H&E-stained section of a sentinel lymph node (breast cancer), from a whole-slide image, viewed at about 10×: the field is about 0.5 mm across.
Image:
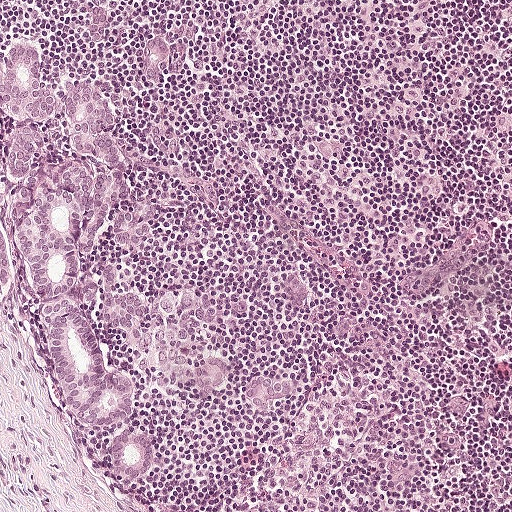
Question:
Is any metastatic breast cancer visible in this crop?
Answer:
Yes.
Six metastatic tumour regions, each outlined as a closed clockwise path in crop pixels (x, y), largest first: region 1: (21, 39), (48, 91), (82, 74), (112, 85), (135, 193), (154, 206), (152, 246), (109, 256), (148, 323), (97, 324), (138, 387), (136, 417), (155, 439), (148, 477), (116, 473), (58, 408), (22, 290), (3, 298), (0, 45); region 2: (167, 290), (180, 297), (184, 291), (191, 291), (204, 306), (204, 319), (197, 333), (184, 340), (167, 340), (186, 358), (186, 371), (182, 375), (153, 365), (144, 370), (137, 366), (140, 354), (138, 340), (146, 331), (164, 321), (160, 303); region 3: (257, 374), (271, 378), (286, 378), (292, 383), (290, 396), (280, 401), (273, 401), (266, 409), (253, 404), (248, 397), (246, 391), (248, 383); region 4: (210, 357), (220, 357), (226, 360), (228, 367), (226, 376), (208, 397), (198, 396), (195, 367), (206, 362); region 5: (154, 34), (163, 35), (169, 47), (169, 62), (155, 78), (146, 76), (142, 57), (144, 46); region 6: (97, 4), (108, 10), (108, 26), (102, 41), (94, 40), (92, 33), (88, 30), (88, 25), (92, 19), (92, 8).
About 20% of the image area is annotated as tumour.